A 0.25-mm field of an H&E-stained sentinel lymph node from a breast-cancer patient (whole-slide image), shown at about 20×.
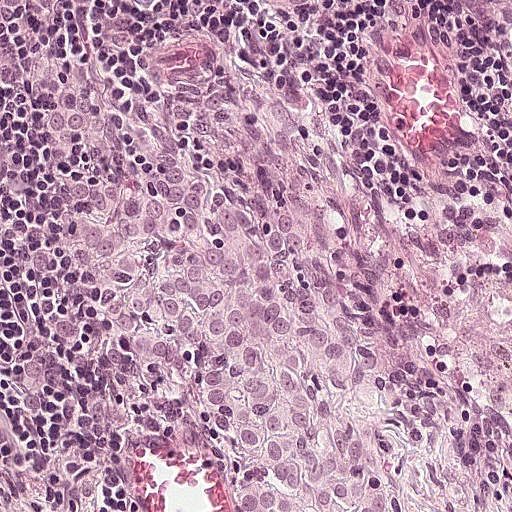
The outlined metastatic tumour's edge, as a closed clockwise path of 21 points: (87, 100), (122, 104), (126, 116), (218, 161), (244, 194), (280, 202), (334, 244), (380, 322), (398, 428), (430, 511), (252, 511), (242, 460), (180, 418), (130, 342), (91, 307), (44, 290), (41, 258), (80, 222), (80, 157), (53, 126), (57, 112).
The annotated tumour makes up about 35% of the crop.